Question: 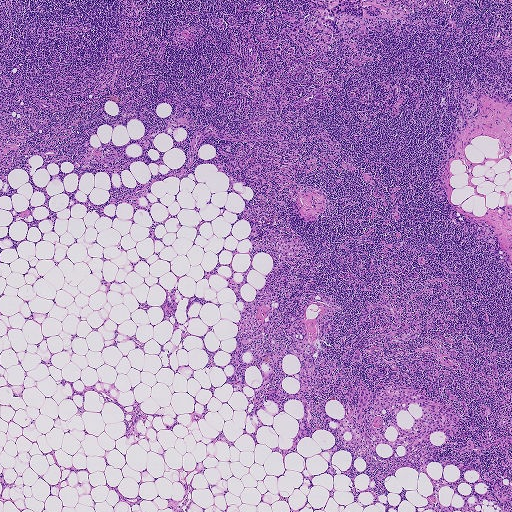
H&E-stained section of a sentinel lymph node (breast cancer), from a whole-slide image, viewed at about 2.5×: the field is about 1.9 mm across.
Estimate the proportion of this field that is metastatic tumour.

Choices:
 (A) about 5% or less
 (B) none: no tumour is outlined
 (C) about 10% to 20%
 (D) about 50% or more
 (E) about 25% to 45%

Answer: (A) about 5% or less
The outlined metastatic tumour's edge, as a closed clockwise path of 36 points: (304, 0), (388, 0), (382, 5), (374, 4), (382, 7), (382, 16), (374, 18), (364, 14), (363, 18), (363, 22), (367, 25), (384, 26), (381, 29), (366, 30), (359, 36), (345, 40), (334, 34), (330, 42), (325, 43), (312, 42), (324, 30), (313, 36), (310, 28), (306, 27), (294, 34), (280, 31), (283, 27), (292, 26), (291, 21), (280, 15), (279, 8), (304, 17), (305, 24), (315, 18), (308, 13), (310, 4).
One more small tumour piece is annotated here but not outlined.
Under 5% of the field is tumour.